This is a crop of a whole-slide image: an H&E-stained breast-cancer sentinel lymph node section at roughly 40× magnification (the crop spans about 0.12 mm).
Question: 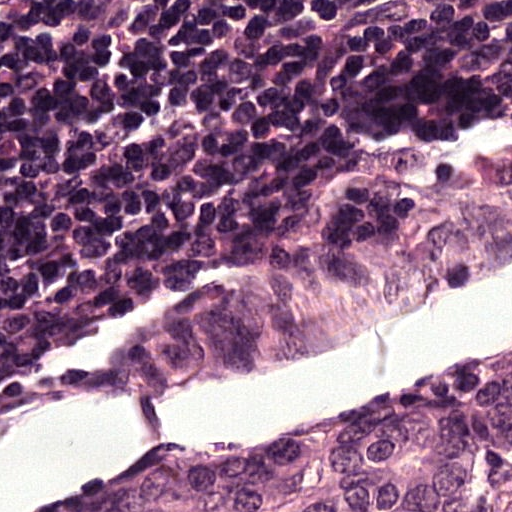
About how much of this crop is taken up by metastatic carcinoma?

Choices:
 (A) about 50% or more
 (B) about 25% to 45%
 (C) about 5% or less
 (D) about 10% to 20%
 (E) none: no tumour is outlined

Answer: (B) about 25% to 45%
About 45% of the field is tumour.
Boundaries of two metastatic tumour regions, simplified and listed clockwise, largest first: region 1: (510, 98), (511, 216), (415, 288), (362, 309), (291, 359), (204, 387), (126, 385), (86, 361), (83, 338), (147, 261), (218, 203), (362, 132); region 2: (511, 242), (511, 511), (86, 511), (318, 393), (358, 352), (429, 307), (429, 296).